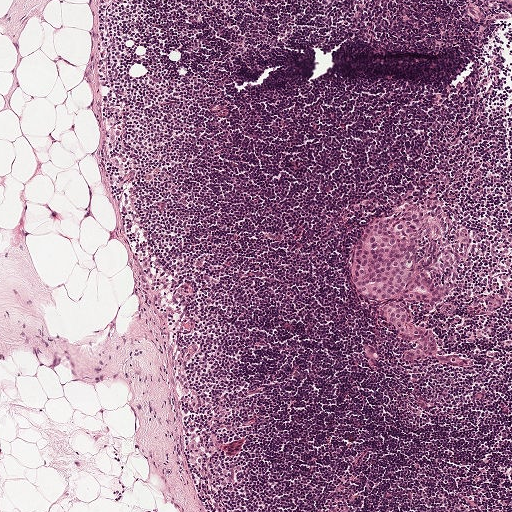
H&E-stained section of a sentinel lymph node (breast cancer), from a whole-slide image, viewed at about 5×: the field is about 1 mm across.
Question: Does this lymph node field contain metastatic tumour?
Answer: Yes.
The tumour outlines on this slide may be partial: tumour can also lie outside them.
Metastatic tumour outline, simplified to 24 points and listed clockwise in crop pixels (x, y): (436, 209), (471, 228), (473, 252), (441, 310), (423, 314), (410, 304), (406, 307), (415, 326), (432, 335), (441, 352), (473, 359), (477, 370), (453, 369), (438, 359), (427, 365), (406, 363), (404, 353), (415, 345), (385, 327), (380, 308), (351, 287), (354, 250), (368, 225), (380, 217).
About 5% of the image area is annotated as tumour.